H&E-stained section of a sentinel lymph node (breast cancer), from a whole-slide image, viewed at about 40×: the field is about 0.12 mm across.
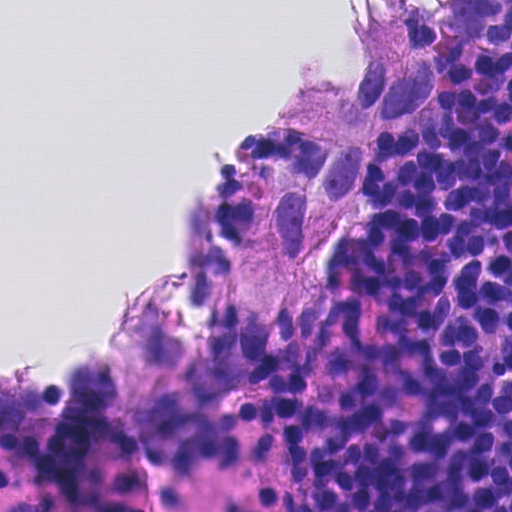
This field holds annotated metastatic tumour.
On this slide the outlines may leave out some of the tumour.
Tumour region outline (a closed clockwise path, crop pixels): (372, 0), (432, 6), (434, 0), (511, 0), (511, 20), (482, 27), (442, 72), (439, 95), (388, 127), (375, 149), (363, 207), (331, 258), (325, 316), (273, 334), (225, 312), (244, 251), (277, 197), (324, 158), (287, 159), (229, 145), (287, 89), (347, 78), (362, 49), (344, 15).
About 15% of the image area is annotated as tumour.